Image:
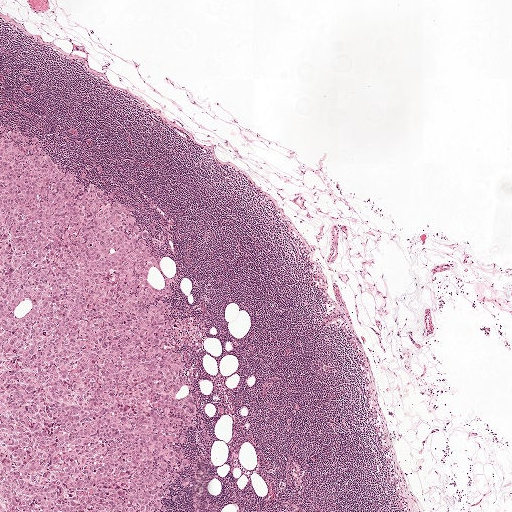
Lymph node section stained with H&E, from a whole-slide image of a breast-cancer sentinel node. Magnification about 2.5×, about 2.0 mm across the frame.
Question:
Trace the edge of each tumour region in this crop, as (x, y) pixel points.
Answer:
One metastatic tumour region; its boundary, reduced to 9 corners and listed clockwise: (0, 121), (130, 212), (150, 261), (173, 282), (178, 308), (197, 320), (194, 443), (159, 510), (0, 511).
Tumour covers about 25% of the frame.